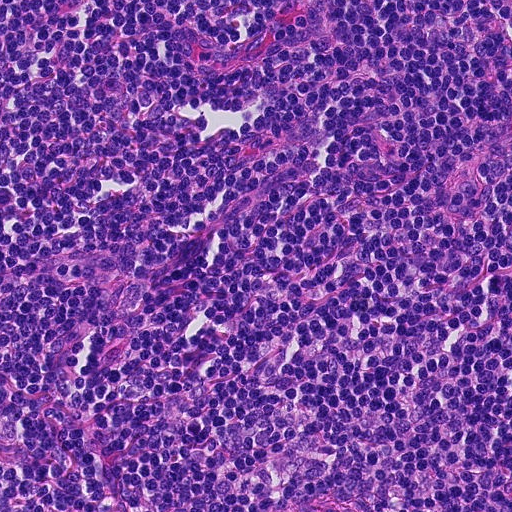
H&E-stained section of a sentinel lymph node (breast cancer), from a whole-slide image, viewed at about 20×: the field is about 0.23 mm across.